This is a crop of a whole-slide image: an H&E-stained breast-cancer sentinel lymph node section at roughly 5× magnification (the crop spans about 1 mm).
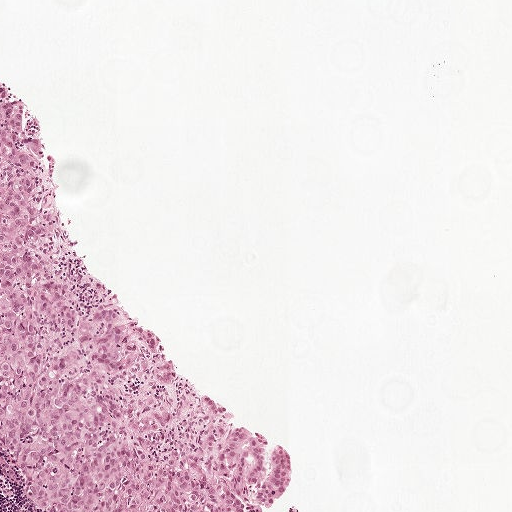
Metastatic tumour is annotated in this field.
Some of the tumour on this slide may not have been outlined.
The outlined metastatic tumour's edge, as a closed clockwise path of 10 points: (0, 80), (34, 118), (82, 263), (223, 413), (285, 448), (290, 485), (262, 511), (36, 511), (11, 480), (0, 453).
About 20% of the image area is annotated as tumour.